H&E-stained section of a sentinel lymph node (breast cancer), from a whole-slide image, viewed at about 40×: the field is about 0.12 mm across.
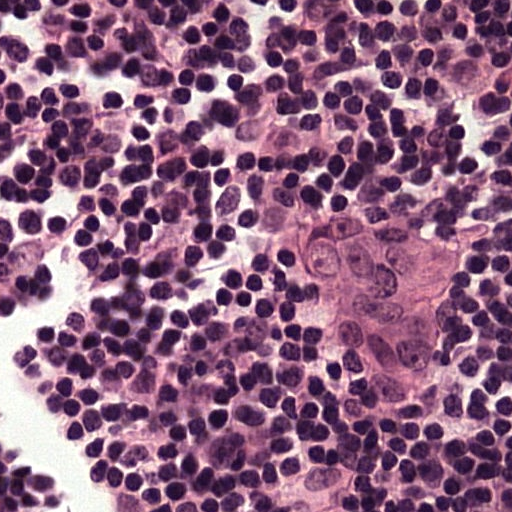
Metastatic tumour is annotated in this field.
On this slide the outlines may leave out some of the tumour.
Metastatic tumour outline, simplified to 15 points and listed clockwise in crop pixels (x, y): (333, 215), (404, 223), (453, 236), (461, 245), (466, 259), (464, 293), (447, 315), (453, 367), (435, 405), (389, 414), (365, 405), (353, 388), (308, 283), (289, 261), (292, 235).
The annotated tumour makes up about 10% of the crop.